Question: 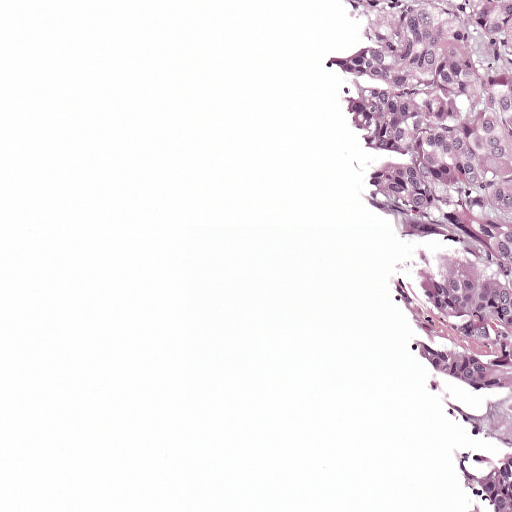
Which magnification is this H&E lymph node field most likely shown at?

Choices:
 (A) about 20×
 (B) about 2.5×
 (C) about 5×
 (D) about 40×
 (E) about 10×

Answer: (E) about 10×
H&E-stained section of a sentinel lymph node (breast cancer), from a whole-slide image, viewed at about 10×: the field is about 0.5 mm across.
Tumour region outline (a closed clockwise path, crop pixels): (330, 0), (511, 0), (511, 511), (469, 511), (445, 478), (398, 304), (382, 204), (330, 63), (342, 14).
About 25% of this field is tumour.